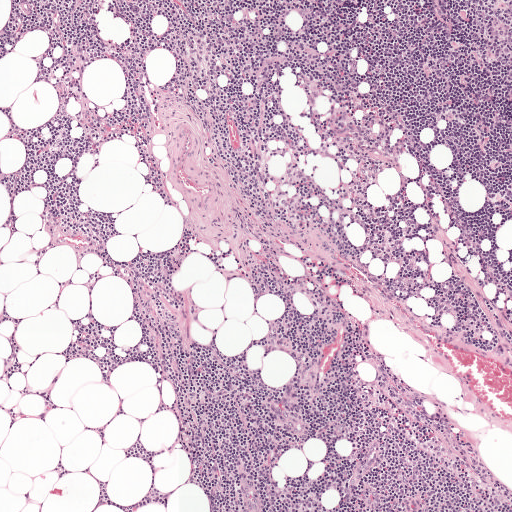
This is a crop of a whole-slide image: an H&E-stained breast-cancer sentinel lymph node section at roughly 5× magnification (the crop spans about 1 mm).